Image:
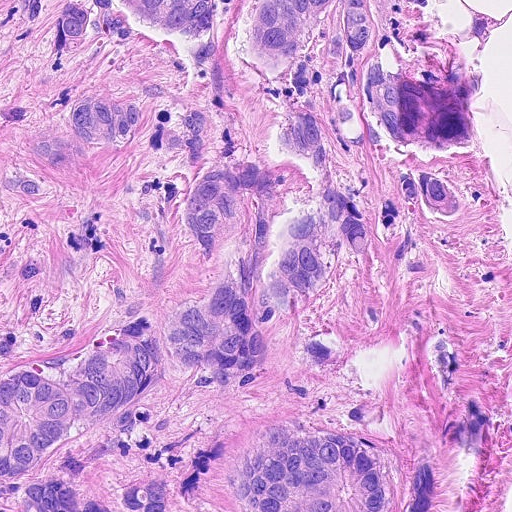
H&E-stained section of a sentinel lymph node (breast cancer), from a whole-slide image, viewed at about 20×: the field is about 0.23 mm across.
Question:
Where is the metastatic tumour in this field? Give each region's outline as (x, y) pixel points.
Answer:
The outlined metastatic tumour's edge, as a closed clockwise path of 22 points: (0, 0), (384, 6), (386, 48), (432, 102), (432, 154), (464, 192), (464, 206), (445, 218), (406, 186), (380, 136), (337, 148), (376, 240), (307, 319), (294, 358), (210, 414), (185, 414), (225, 444), (271, 422), (370, 437), (392, 484), (389, 511), (0, 511).
The annotated tumour makes up about 70% of the crop.